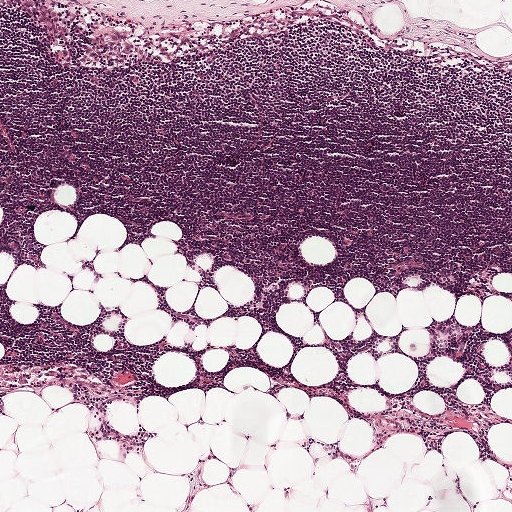
H&E-stained section of a sentinel lymph node (breast cancer), from a whole-slide image, viewed at about 5×: the field is about 1 mm across.
Question: Is any metastatic breast cancer visible in this crop?
Answer: No. No metastatic tumour is outlined in this field.